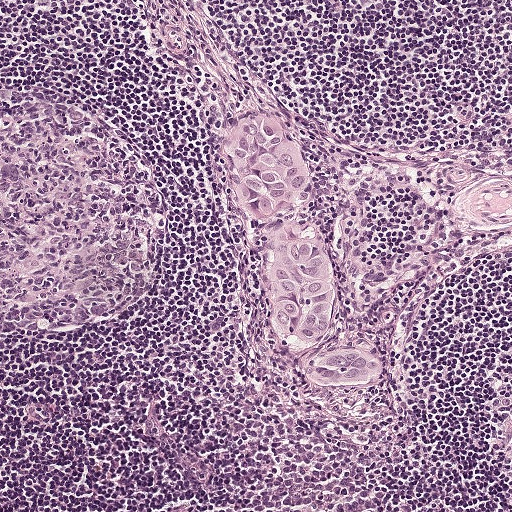
This is a crop of a whole-slide image: an H&E-stained breast-cancer sentinel lymph node section at roughly 10× magnification (the crop spans about 0.5 mm).
Metastatic tumour is annotated in this field.
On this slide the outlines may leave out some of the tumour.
Tumour region outline (a closed clockwise path, crop pixels): (253, 110), (265, 112), (302, 147), (312, 185), (301, 207), (302, 228), (321, 237), (339, 283), (332, 336), (318, 348), (349, 344), (382, 359), (380, 371), (364, 380), (329, 384), (311, 378), (273, 333), (267, 274), (242, 189), (228, 163), (229, 134).
About 5% of the image area is annotated as tumour.